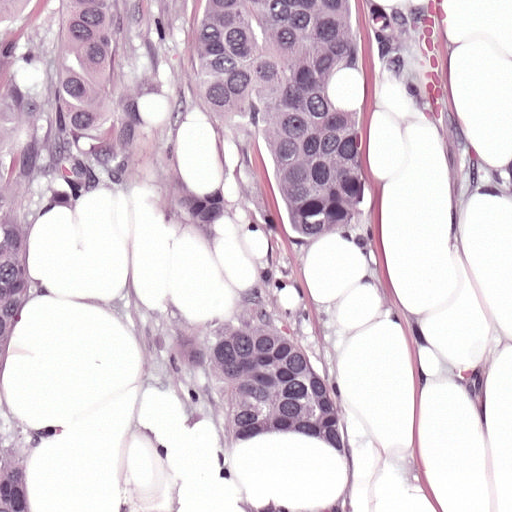
H&E-stained section of a sentinel lymph node (breast cancer), from a whole-slide image, viewed at about 20×: the field is about 0.25 mm across.
The outlined metastatic tumour's edge, as a closed clockwise path of 24 points: (0, 0), (511, 0), (511, 223), (481, 206), (463, 256), (443, 163), (378, 86), (381, 228), (338, 258), (288, 250), (274, 270), (351, 430), (349, 511), (230, 511), (171, 366), (221, 313), (251, 230), (221, 250), (126, 203), (51, 228), (18, 383), (74, 413), (44, 508), (0, 511).
About 60% of this field is tumour.